Image:
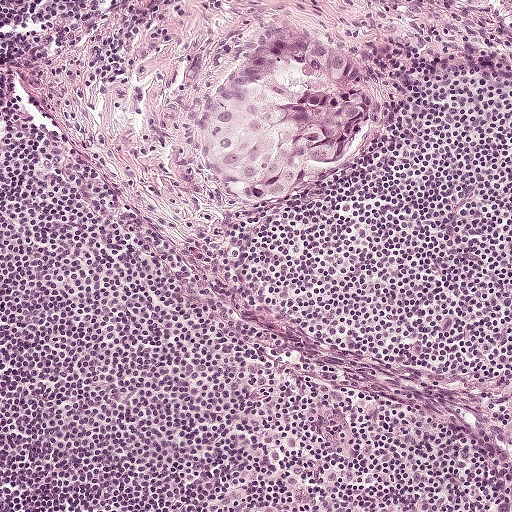
H&E-stained section of a sentinel lymph node (breast cancer), from a whole-slide image, viewed at about 10×: the field is about 0.5 mm across.
Question:
Which parts of this field are metastatic tumour? Answer with the outline of each region, in pixels.
Answer:
Tumour region outline (a closed clockwise path, crop pixels): (291, 33), (301, 36), (360, 74), (370, 98), (369, 132), (366, 144), (342, 171), (322, 174), (276, 209), (261, 209), (238, 202), (224, 187), (212, 154), (211, 124), (251, 53).
About 5% of this field is tumour.